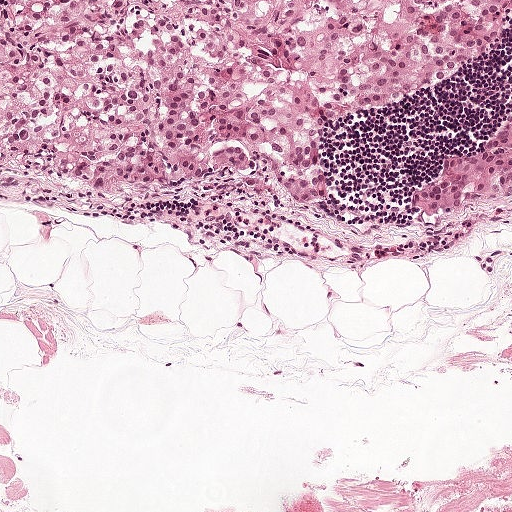
This is a crop of a whole-slide image: an H&E-stained breast-cancer sentinel lymph node section at roughly 10× magnification (the crop spans about 0.5 mm).
Metastatic tumour is annotated in this field.
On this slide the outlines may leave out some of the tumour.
Outlines of two tumour regions, largest first (closed clockwise paths, crop pixels): region 1: (0, 0), (511, 0), (511, 32), (479, 57), (340, 129), (315, 201), (150, 188), (41, 158), (0, 166); region 2: (511, 99), (511, 183), (463, 204), (426, 207), (418, 202), (424, 170), (439, 149), (492, 109).
The annotated tumour makes up about 30% of the crop.